Image:
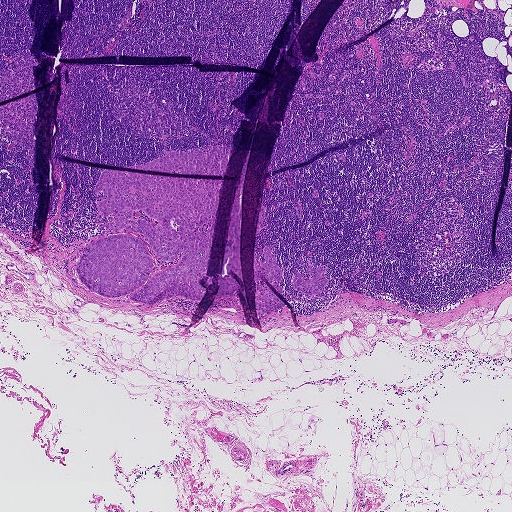
A 1.9-mm field of an H&E-stained sentinel lymph node from a breast-cancer patient (whole-slide image), shown at about 2.5×.
Question:
Where is the metastatic tumour in this field? Give each region's outline as (x, y) pixel points.
Answer:
Boundaries of four metastatic tumour regions, simplified and listed clockwise, largest first: region 1: (102, 171), (221, 181), (205, 272), (198, 281), (205, 289), (199, 299), (129, 299), (148, 279), (111, 298), (85, 287), (78, 264), (95, 241), (135, 237), (152, 259), (150, 275), (177, 264), (182, 253), (163, 260), (142, 235), (104, 225), (116, 215), (98, 210), (108, 196), (94, 191); region 2: (216, 145), (231, 148), (223, 175), (145, 170), (129, 167), (150, 161), (173, 150), (181, 152), (195, 148), (207, 152); region 3: (267, 244), (276, 258), (282, 273), (280, 281), (274, 282), (282, 287), (285, 297), (267, 276), (259, 274), (259, 277), (285, 305), (273, 312), (265, 312), (261, 312), (256, 305), (254, 280), (254, 252), (258, 253), (261, 261), (266, 262), (263, 259), (262, 250), (264, 246); region 4: (308, 264), (315, 268), (322, 266), (325, 270), (321, 275), (327, 280), (320, 293), (309, 294), (301, 293), (292, 288), (291, 285), (297, 271), (302, 276), (304, 279), (311, 279), (314, 272), (312, 274), (308, 274), (305, 271).
Tumour covers about 5% of the frame.